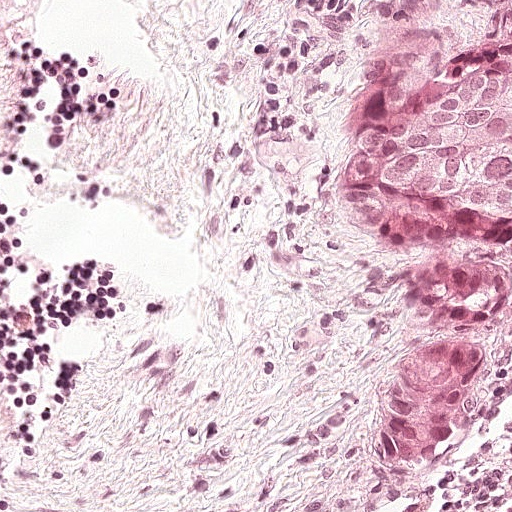
H&E-stained section of a sentinel lymph node (breast cancer), from a whole-slide image, viewed at about 20×: the field is about 0.25 mm across.
The outlined metastatic tumour's edge, as a closed clockwise path of 12 points: (511, 54), (511, 254), (422, 261), (370, 254), (328, 236), (312, 199), (316, 164), (333, 133), (405, 100), (433, 72), (505, 63), (500, 56).
The annotated tumour makes up about 10% of the crop.